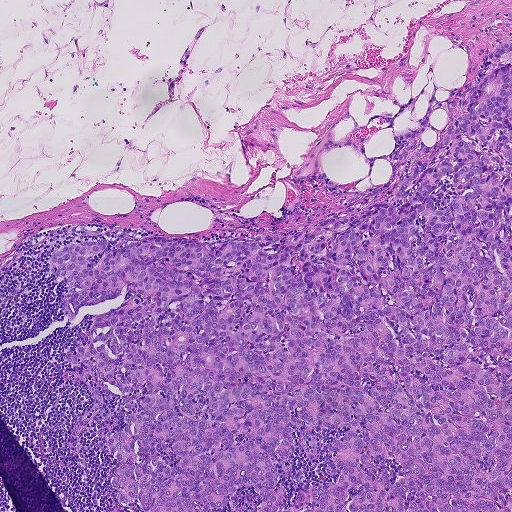
H&E-stained section of a sentinel lymph node (breast cancer), from a whole-slide image, viewed at about 5×: the field is about 0.93 mm across.
The outlined metastatic tumour's edge, as a closed clockwise path of 18 points: (508, 40), (511, 511), (113, 511), (120, 395), (102, 385), (68, 449), (92, 400), (61, 377), (86, 365), (64, 357), (94, 317), (68, 322), (48, 254), (404, 203), (415, 160), (364, 196), (389, 174), (392, 132).
About 50% of the image area is annotated as tumour.